Image:
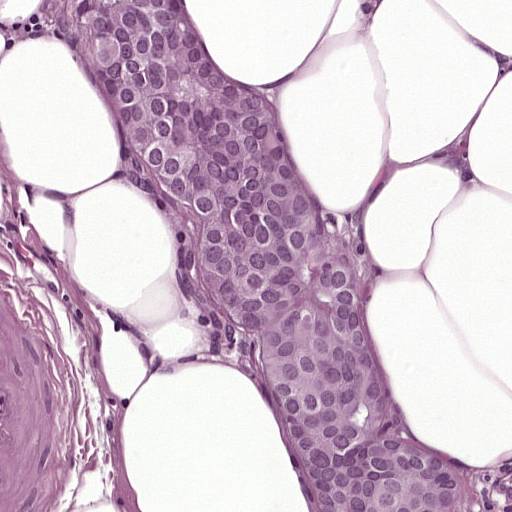
H&E-stained section of a sentinel lymph node (breast cancer), from a whole-slide image, viewed at about 20×: the field is about 0.25 mm across.
Question:
Which parts of this field are metastatic tumour? Answer with the outline of each region, in pixels.
Answer:
Boundaries of two metastatic tumour regions, simplified and listed clockwise, largest first: region 1: (59, 0), (180, 0), (262, 92), (373, 280), (369, 338), (382, 399), (461, 511), (304, 511), (232, 378), (194, 260), (93, 96); region 2: (511, 65), (511, 73), (489, 73).
The annotated tumour makes up about 30% of the crop.